Question: 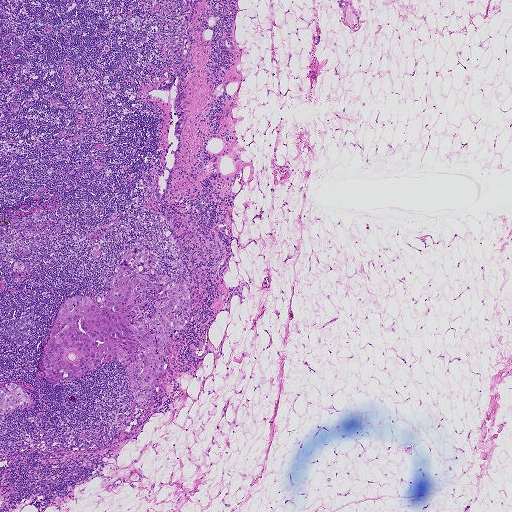
At roughly what magnification is this field shown?

Choices:
 (A) about 20×
 (B) about 10×
 (C) about 40×
 (D) about 5×
 (E) about 2.5×

Answer: (E) about 2.5×
This is a crop of a whole-slide image: an H&E-stained breast-cancer sentinel lymph node section at roughly 2.5× magnification (the crop spans about 1.9 mm).
Outlines of two tumour regions, largest first (closed clockwise paths, crop pixels): region 1: (138, 244), (146, 248), (153, 267), (189, 291), (190, 307), (186, 322), (173, 339), (167, 380), (146, 408), (137, 406), (127, 376), (116, 360), (63, 381), (44, 375), (42, 354), (63, 301), (73, 296), (103, 293), (116, 266); region 2: (13, 382), (29, 394), (30, 398), (29, 403), (25, 406), (10, 410), (0, 410), (0, 387), (3, 384).
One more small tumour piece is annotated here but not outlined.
About 5% of the image area is annotated as tumour.